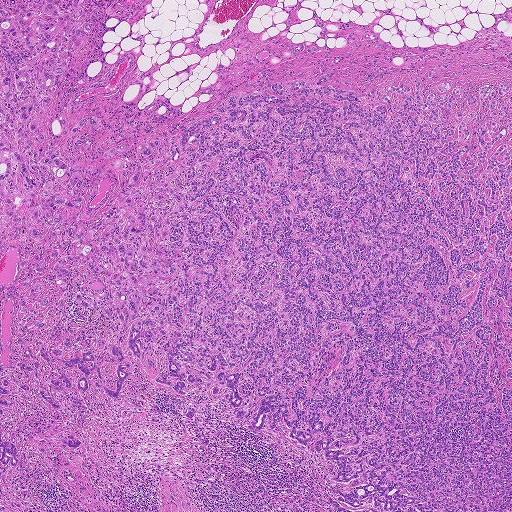
A 1.9-mm field of an H&E-stained sentinel lymph node from a breast-cancer patient (whole-slide image), shown at about 2.5×.
This field holds annotated metastatic tumour.
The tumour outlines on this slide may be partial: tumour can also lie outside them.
Outlines of two tumour regions, largest first (closed clockwise paths, crop pixels): region 1: (0, 0), (101, 0), (40, 127), (62, 92), (109, 122), (64, 127), (82, 177), (300, 71), (511, 79), (511, 511), (302, 511), (325, 462), (208, 385), (189, 419), (203, 384), (140, 359), (59, 416), (78, 447), (13, 393), (3, 436), (46, 451), (1, 481); region 2: (0, 496), (14, 500), (31, 509), (33, 511), (0, 511).
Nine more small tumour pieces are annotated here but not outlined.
The annotated tumour makes up about 70% of the crop.